Question: 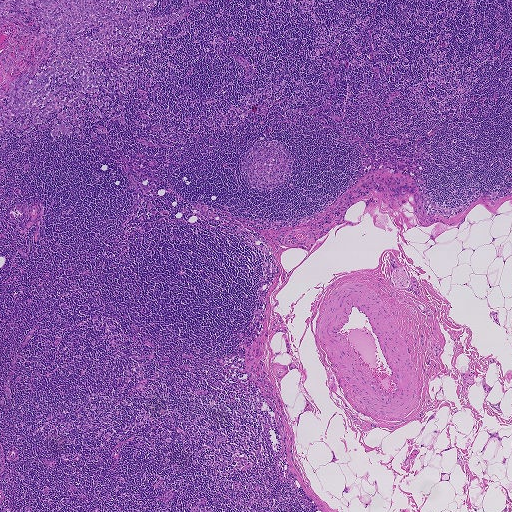
H&E-stained section of a sentinel lymph node (breast cancer), from a whole-slide image, viewed at about 2.5×: the field is about 1.9 mm across.
Estimate the proportion of this field that is metastatic tumour.

Choices:
 (A) about 50% or more
 (B) none: no tumour is outlined
 (C) about 5% or less
 (D) about 10% to 20%
 (E) about 25% to 45%

Answer: (C) about 5% or less
About 5% of the field is tumour.
Tumour region outline (a closed clockwise path, crop pixels): (0, 0), (157, 0), (156, 15), (186, 4), (179, 0), (211, 2), (164, 26), (169, 37), (136, 40), (141, 54), (89, 62), (95, 72), (140, 68), (127, 95), (98, 88), (97, 99), (122, 106), (122, 125), (93, 105), (106, 114), (93, 122), (81, 101), (82, 115), (67, 123), (80, 132), (51, 140), (52, 121), (62, 119), (52, 111), (41, 125), (50, 128), (28, 132), (25, 151), (22, 129), (2, 136).